Lymph node section stained with H&E, from a whole-slide image of a breast-cancer sentinel node. Magnification about 10×, about 0.46 mm across the frame.
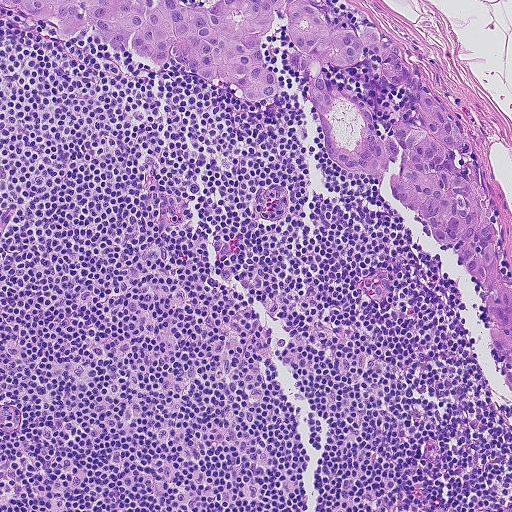
The outlined metastatic tumour's edge, as a closed clockwise path of 36 points: (0, 0), (308, 0), (379, 35), (410, 86), (366, 48), (354, 70), (319, 69), (356, 90), (375, 135), (392, 136), (391, 115), (423, 126), (425, 83), (458, 124), (474, 152), (447, 150), (447, 168), (477, 184), (511, 284), (511, 389), (456, 251), (426, 238), (390, 167), (346, 172), (324, 147), (310, 81), (284, 68), (287, 16), (258, 41), (278, 86), (256, 104), (170, 54), (164, 69), (89, 26), (63, 42), (58, 19).
About 15% of the image area is annotated as tumour.